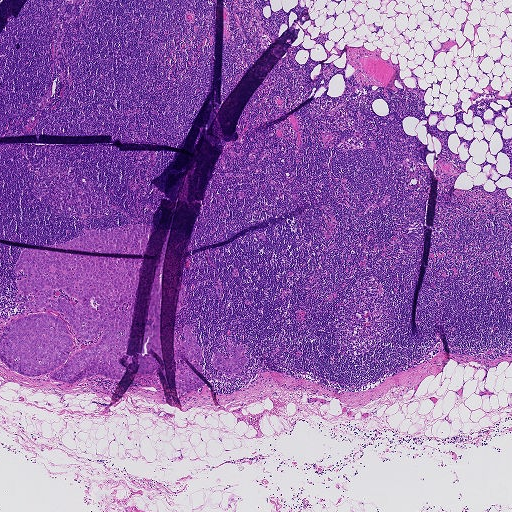
H&E-stained section of a sentinel lymph node (breast cancer), from a whole-slide image, viewed at about 2.5×: the field is about 1.9 mm across.
Outlines of four tumour regions, largest first (closed clockwise paths, crop pixels): region 1: (22, 250), (141, 260), (125, 351), (118, 360), (125, 368), (119, 378), (49, 378), (68, 358), (31, 376), (5, 366), (0, 335), (15, 320), (55, 316), (72, 338), (70, 354), (97, 343), (102, 332), (83, 339), (62, 314), (24, 304), (36, 294), (18, 289), (28, 275), (14, 270); region 2: (136, 224), (151, 227), (143, 254), (65, 249), (49, 246), (70, 240), (93, 229), (101, 231), (115, 227), (127, 231); region 3: (187, 323), (196, 337), (202, 352), (200, 360), (194, 361), (202, 366), (205, 376), (187, 355), (179, 353), (179, 356), (205, 384), (193, 391), (185, 391), (181, 391), (176, 384), (174, 359), (174, 331), (178, 332), (181, 340), (186, 341), (183, 338), (182, 329), (184, 325); region 4: (228, 343), (235, 347), (242, 345), (245, 349), (241, 354), (247, 358), (240, 372), (229, 373), (221, 372), (212, 368), (211, 364), (217, 350), (222, 355), (224, 358), (231, 358), (234, 351), (232, 353), (228, 353), (225, 350).
About 5% of this field is tumour.